Question: 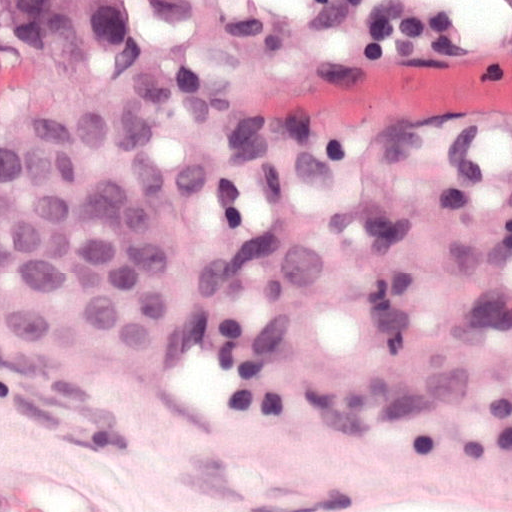
Which magnification is this H&E lymph node field most likely shown at?

Choices:
 (A) about 40×
 (B) about 20×
 (C) about 5×
 (D) about 2.5×
 (E) about 10×

Answer: (A) about 40×
A 0.12-mm field of an H&E-stained sentinel lymph node from a breast-cancer patient (whole-slide image), shown at about 40×.
The outlined metastatic tumour's edge, as a closed clockwise path of 8 points: (107, 85), (196, 115), (242, 206), (221, 317), (147, 391), (48, 413), (0, 388), (0, 98).
The annotated tumour makes up about 25% of the crop.